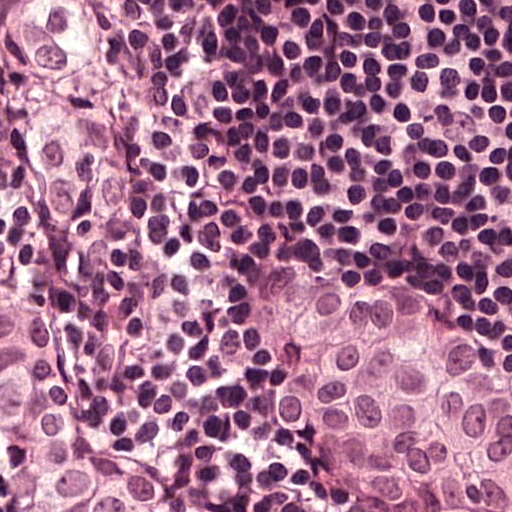
A 0.12-mm field of an H&E-stained sentinel lymph node from a breast-cancer patient (whole-slide image), shown at about 40×.
Boundaries of two metastatic tumour regions, simplified and listed clockwise, largest first: region 1: (8, 0), (118, 0), (138, 30), (154, 167), (122, 251), (62, 236), (14, 194), (65, 301), (62, 367), (75, 401), (112, 461), (186, 511), (0, 511), (0, 10); region 2: (336, 251), (399, 269), (425, 309), (509, 356), (511, 511), (354, 511), (328, 472), (286, 446), (259, 369), (259, 335), (278, 272), (304, 253).
About 40% of the image area is annotated as tumour.